Image:
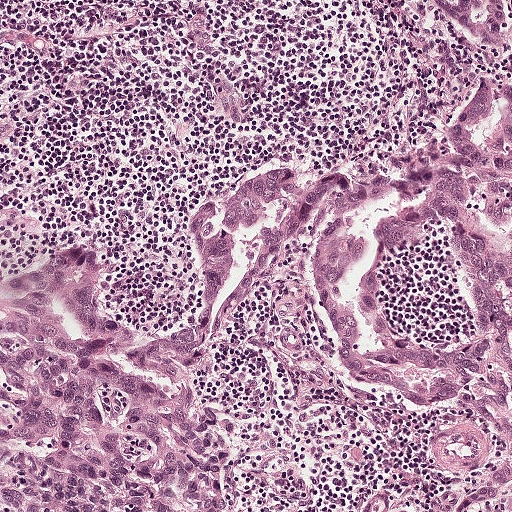
H&E-stained section of a sentinel lymph node (breast cancer), from a whole-slide image, viewed at about 10×: the field is about 0.5 mm across.
Question:
Which parts of this field are metastatic tumour?
Answer:
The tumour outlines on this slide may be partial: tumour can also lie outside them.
Tumour region outline (a closed clockwise path, crop pixels): (287, 161), (301, 168), (301, 182), (252, 238), (212, 367), (215, 428), (244, 506), (0, 511), (0, 271), (100, 246), (127, 326), (160, 330), (178, 312), (180, 236), (195, 200), (222, 172).
The annotated tumour makes up about 25% of the crop.